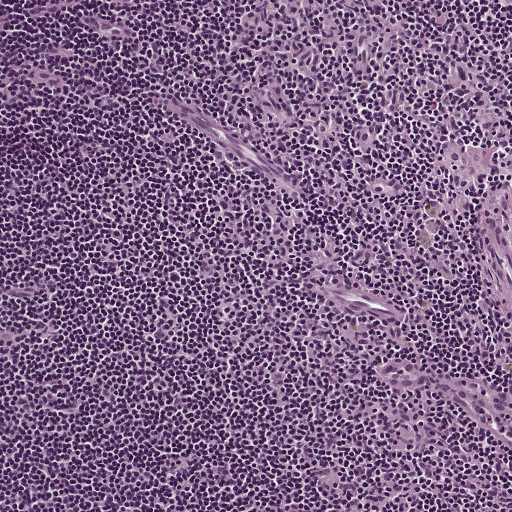
Lymph node section stained with H&E, from a whole-slide image of a breast-cancer sentinel node. Magnification about 10×, about 0.5 mm across the frame.